H&E-stained section of a sentinel lymph node (breast cancer), from a whole-slide image, viewed at about 10×: the field is about 0.5 mm across.
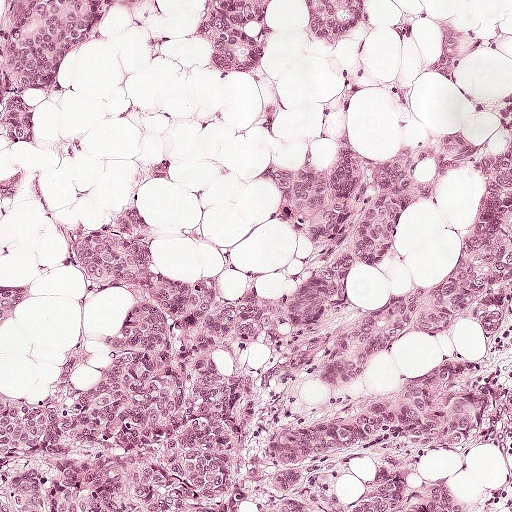
This field holds annotated metastatic tumour.
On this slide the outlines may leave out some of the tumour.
Outlines of two tumour regions, largest first (closed clockwise paths, crop pixels): region 1: (507, 128), (511, 511), (0, 511), (0, 224), (24, 237), (74, 234), (169, 192), (324, 178), (405, 135); region 2: (0, 0), (372, 0), (352, 82), (299, 100), (165, 96), (91, 128), (3, 191).
The annotated tumour makes up about 80% of the crop.